Question: 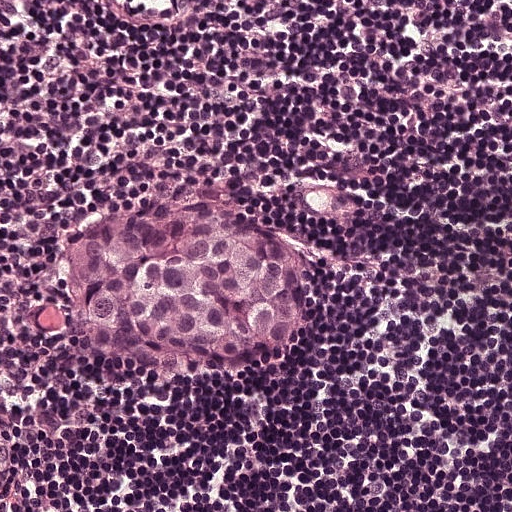
H&E-stained section of a sentinel lymph node (breast cancer), from a whole-slide image, viewed at about 20×: the field is about 0.25 mm across.
Roughly what share of this field is metastatic tumour?

Choices:
 (A) about 10% to 20%
 (B) about 50% or more
 (C) about 25% to 45%
 (D) about 5% or less
 (E) none: no tumour is outlined

Answer: (A) about 10% to 20%
About 15% of the field is tumour.
One metastatic tumour region; its boundary, reduced to 13 corners and listed clockwise: (157, 172), (276, 226), (301, 250), (308, 326), (274, 362), (244, 372), (150, 364), (85, 336), (60, 309), (65, 248), (85, 208), (118, 195), (124, 174).